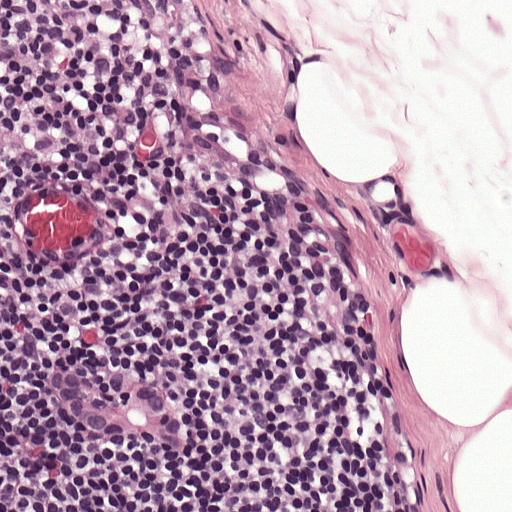
This is a crop of a whole-slide image: an H&E-stained breast-cancer sentinel lymph node section at roughly 20× magnification (the crop spans about 0.25 mm).
Metastatic tumour outline, simplified to 13 points and listed clockwise in crop pixels (x, y): (58, 364), (110, 364), (150, 376), (189, 402), (197, 418), (198, 438), (192, 458), (173, 463), (136, 450), (118, 450), (100, 441), (44, 392), (43, 372).
Tumour covers about 5% of the frame.